Image:
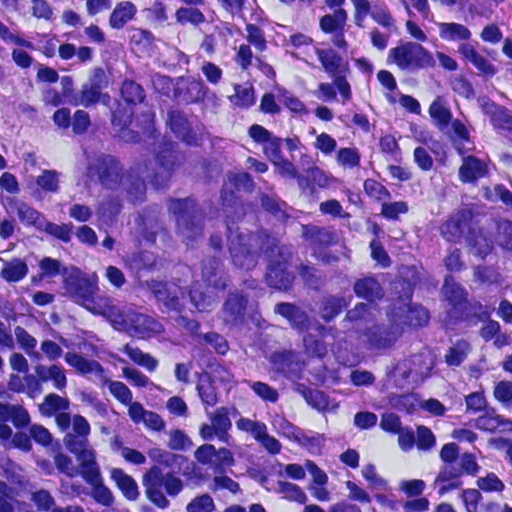
A 0.12-mm field of an H&E-stained sentinel lymph node from a breast-cancer patient (whole-slide image), shown at about 40×.
Question:
Where is the metastatic tumour in this field? Give each region's outline as (x, y) pixel points.
Answer:
The outlined metastatic tumour's edge, as a closed clockwise path of 14 points: (94, 51), (159, 60), (199, 120), (251, 165), (367, 235), (496, 202), (511, 209), (511, 306), (388, 408), (320, 407), (259, 383), (201, 341), (155, 285), (89, 165).
About 30% of this field is tumour.